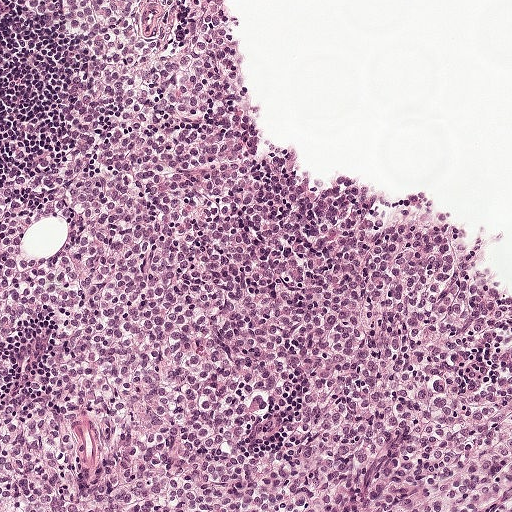
This is a crop of a whole-slide image: an H&E-stained breast-cancer sentinel lymph node section at roughly 10× magnification (the crop spans about 0.5 mm).
Metastatic tumour is annotated in this field.
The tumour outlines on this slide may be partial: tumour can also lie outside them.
Metastatic tumour outline, simplified to 10 points and listed clockwise in crop pixels (x, y): (0, 0), (248, 0), (255, 95), (272, 147), (312, 176), (385, 203), (432, 255), (506, 309), (511, 511), (0, 511).
The annotated tumour makes up about 80% of the crop.